Image:
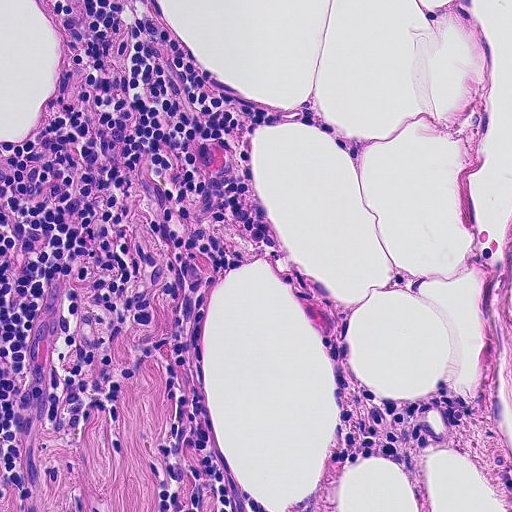
H&E-stained section of a sentinel lymph node (breast cancer), from a whole-slide image, viewed at about 20×: the field is about 0.23 mm across.
Question:
Is any metastatic breast cancer visible in this crop?
Answer:
No, this field holds no outlined metastasis.